Image:
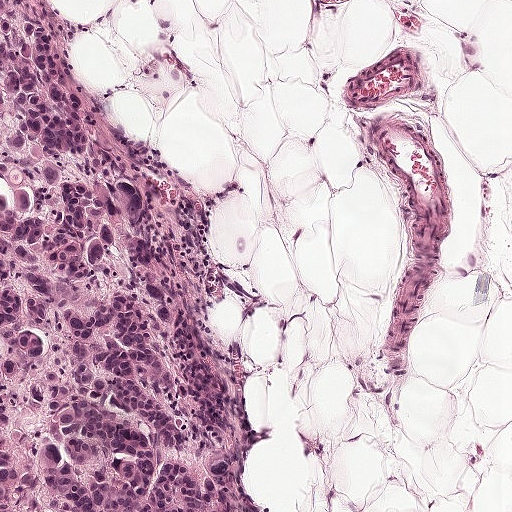
H&E-stained section of a sentinel lymph node (breast cancer), from a whole-slide image, viewed at about 10×: the field is about 0.5 mm across.
Question:
Is there metastatic carcinoma in this field?
Answer:
Yes.
Tumour region outline (a closed clockwise path, crop pixels): (0, 0), (40, 0), (71, 87), (162, 207), (240, 399), (244, 511), (0, 511).
About 30% of this field is tumour.